H&E-stained section of a sentinel lymph node (breast cancer), from a whole-slide image, viewed at about 5×: the field is about 0.93 mm across.
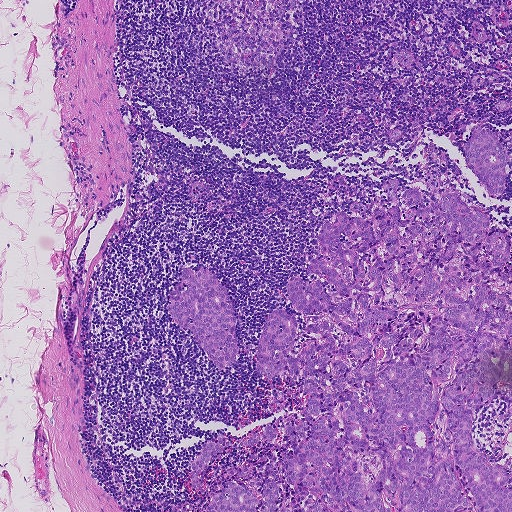
Outlines of two tumour regions, largest first (closed clockwise paths, crop pixels): region 1: (490, 127), (508, 155), (492, 218), (511, 222), (511, 511), (204, 511), (189, 470), (207, 440), (302, 416), (301, 382), (254, 374), (264, 322), (301, 314), (286, 280), (324, 254), (326, 219), (385, 200), (392, 177), (397, 198), (422, 190), (432, 166), (478, 204), (460, 166); region 2: (204, 266), (211, 271), (227, 291), (236, 315), (239, 355), (238, 364), (231, 369), (222, 370), (209, 360), (190, 331), (174, 325), (169, 318), (166, 310), (169, 293), (179, 280), (181, 271), (189, 268), (197, 271).
The annotated tumour makes up about 30% of the crop.